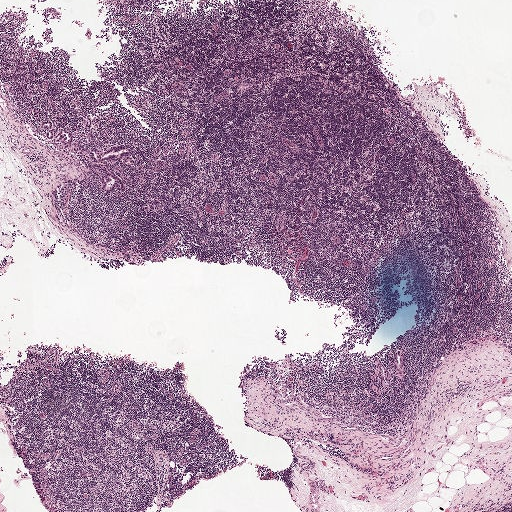
This is a crop of a whole-slide image: an H&E-stained breast-cancer sentinel lymph node section at roughly 2.5× magnification (the crop spans about 2.0 mm).
Question: Show where the tumour is in this image.
Answer: Boundaries of four metastatic tumour regions, simplified and listed clockwise, largest first: region 1: (40, 121), (50, 121), (50, 127), (54, 131), (69, 130), (72, 139), (77, 140), (84, 145), (98, 145), (101, 148), (122, 144), (131, 147), (132, 149), (132, 153), (120, 160), (100, 165), (103, 165), (120, 177), (124, 186), (122, 188), (113, 188), (109, 190), (98, 189), (97, 180), (89, 170), (87, 161), (78, 153), (66, 154), (62, 151), (62, 144), (59, 141), (54, 138), (45, 137), (43, 130), (39, 127); region 2: (151, 198), (152, 199), (153, 198), (161, 201), (162, 205), (161, 209), (149, 209), (144, 209), (140, 208), (141, 206), (148, 204); region 3: (31, 104), (34, 105), (37, 108), (38, 110), (37, 116), (36, 116), (33, 116), (28, 115), (24, 112), (23, 110), (24, 107), (26, 105); region 4: (112, 164), (118, 166), (121, 170), (125, 174), (126, 177), (126, 180), (125, 180), (122, 178), (118, 174), (116, 171), (111, 167).
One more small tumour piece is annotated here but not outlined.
Under 5% of the image area is annotated as tumour.